Question: 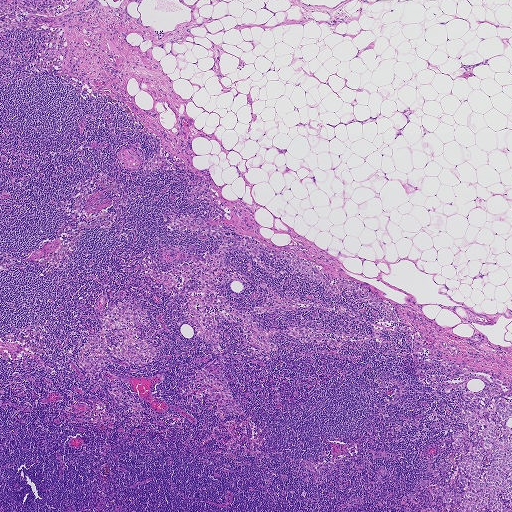
At roughly what magnification is this field shown?

Choices:
 (A) about 5×
 (B) about 2.5×
 (C) about 40×
 (D) about 20×
 (E) about 10×

Answer: (B) about 2.5×
This is a crop of a whole-slide image: an H&E-stained breast-cancer sentinel lymph node section at roughly 2.5× magnification (the crop spans about 1.9 mm).
One metastatic tumour region; its boundary, reduced to 38 corners and listed clockwise: (466, 382), (469, 389), (477, 391), (487, 383), (495, 382), (511, 395), (508, 399), (511, 400), (511, 511), (459, 511), (456, 510), (461, 508), (458, 501), (452, 500), (447, 508), (441, 497), (430, 488), (439, 488), (444, 492), (454, 490), (460, 494), (465, 490), (457, 478), (457, 463), (465, 453), (465, 448), (472, 442), (467, 423), (462, 423), (463, 444), (457, 449), (451, 444), (460, 416), (458, 406), (474, 411), (479, 407), (462, 393), (461, 385).
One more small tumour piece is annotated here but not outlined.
The annotated tumour makes up about 5% of the crop.